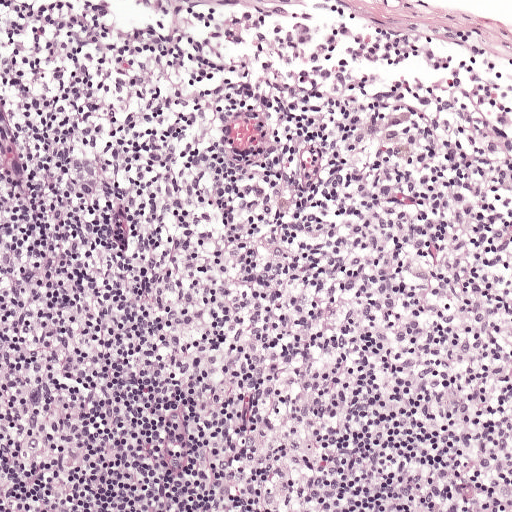
H&E-stained section of a sentinel lymph node (breast cancer), from a whole-slide image, viewed at about 10×: the field is about 0.5 mm across.
Question: Describe where the metastatic carcinoma lies in this crop.
Answer: Metastatic tumour outline, simplified to 6 points and listed clockwise in crop pixels (x, y): (80, 156), (103, 162), (102, 191), (85, 196), (72, 183), (66, 162).
Under 5% of this field is tumour.